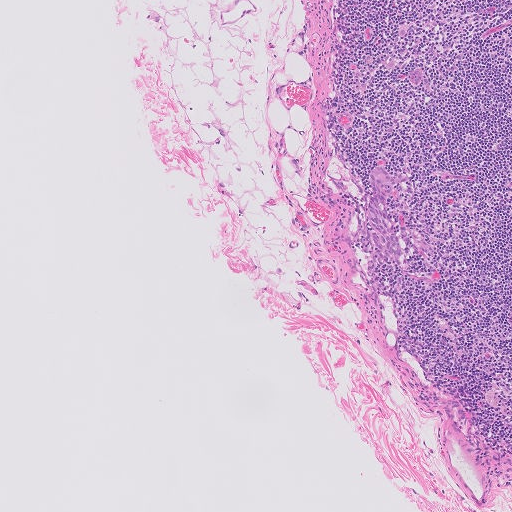
H&E-stained section of a sentinel lymph node (breast cancer), from a whole-slide image, viewed at about 5×: the field is about 1.0 mm across.
Question: Show where the tumour is in this image.
Answer: Metastatic tumour outline, simplified to 12 points and listed clockwise in crop pixels (x, y): (381, 164), (393, 173), (397, 180), (398, 189), (390, 203), (402, 249), (397, 264), (389, 266), (374, 261), (364, 239), (365, 214), (373, 166).
Tumour covers under 5% of the frame.